Lymph node section stained with H&E, from a whole-slide image of a breast-cancer sentinel node. Magnification about 2.5×, about 2.0 mm across the frame.
Question: 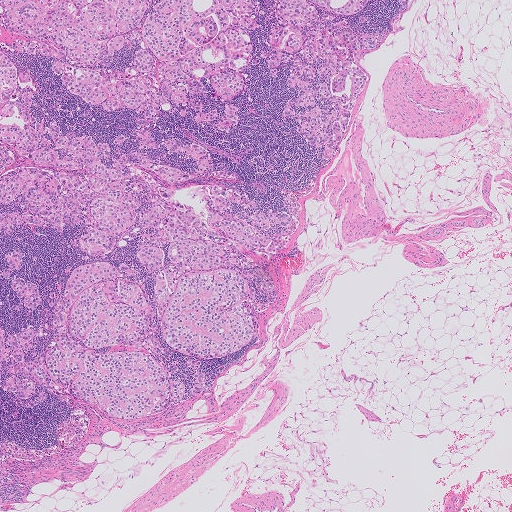
Estimate the proportion of this field that is metastatic tumour.

Choices:
 (A) about 25% to 45%
 (B) none: no tumour is outlined
 (C) about 10% to 20%
 (D) about 5% or less
 (E) about 50% or more

Answer: (A) about 25% to 45%
About 40% of the field is tumour.
Outlines of five tumour regions, largest first (closed clockwise paths, crop pixels): region 1: (0, 47), (30, 70), (30, 113), (249, 190), (268, 207), (289, 189), (299, 214), (287, 209), (297, 233), (255, 263), (269, 287), (255, 290), (258, 331), (239, 352), (212, 359), (163, 335), (134, 254), (135, 226), (107, 255), (77, 250), (69, 238), (76, 226), (7, 237); region 2: (0, 0), (258, 0), (261, 8), (237, 118), (227, 127), (186, 118), (158, 126), (211, 153), (216, 167), (203, 171), (166, 151), (125, 148), (114, 139), (127, 134), (138, 142), (134, 114), (66, 98), (44, 60), (18, 51), (4, 26); region 3: (82, 262), (139, 268), (155, 337), (167, 363), (189, 383), (187, 398), (147, 416), (134, 416), (104, 414), (67, 390), (53, 390), (33, 409), (0, 393), (0, 326), (5, 331), (19, 326), (44, 312), (57, 272), (71, 272); region 4: (271, 0), (368, 0), (367, 13), (380, 37), (355, 49), (364, 76), (348, 131), (331, 157), (317, 157), (300, 134), (278, 116), (286, 89), (280, 76), (267, 79), (261, 66), (247, 65), (266, 44), (273, 18); region 5: (12, 250), (26, 255), (21, 268), (28, 279), (40, 285), (40, 301), (28, 310), (16, 303), (0, 280), (0, 258), (2, 260).